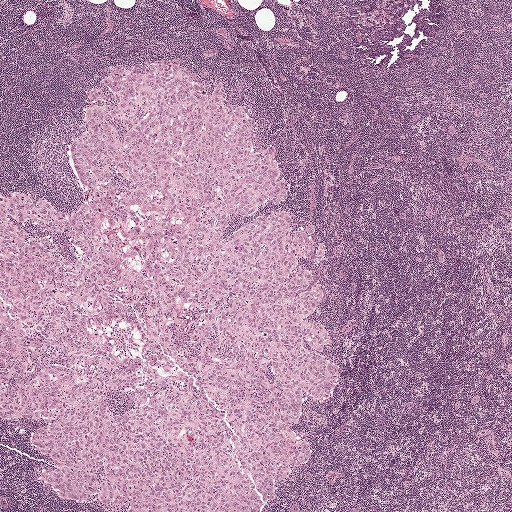
H&E-stained section of a sentinel lymph node (breast cancer), from a whole-slide image, viewed at about 2.5×: the field is about 2.0 mm across.
Metastatic tumour outline, simplified to 21 points and listed clockwise in crop pixels (x, y): (114, 65), (221, 82), (288, 184), (224, 238), (288, 210), (323, 254), (296, 264), (337, 368), (291, 425), (310, 456), (256, 511), (109, 511), (42, 483), (43, 423), (0, 418), (0, 195), (67, 214), (92, 197), (69, 150), (86, 92), (114, 102).
The annotated tumour makes up about 45% of the crop.